H&E-stained section of a sentinel lymph node (breast cancer), from a whole-slide image, viewed at about 2.5×: the field is about 2.0 mm across.
Image:
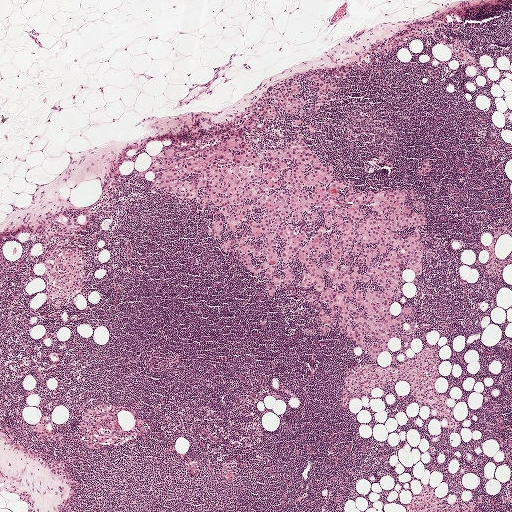
Question:
Which parts of this field are metastatic tumour?
Answer:
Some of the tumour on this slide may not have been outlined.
Boundaries of six metastatic tumour regions, simplified and listed clockwise, largest first: region 1: (269, 104), (285, 121), (259, 118), (245, 137), (257, 152), (301, 133), (331, 183), (415, 189), (434, 253), (393, 294), (416, 309), (416, 331), (398, 331), (410, 348), (391, 337), (370, 360), (339, 313), (321, 334), (306, 296), (321, 291), (296, 286), (298, 259), (270, 296), (265, 269), (253, 276), (221, 248), (228, 235), (208, 235), (222, 212), (143, 171), (171, 143), (210, 146); region 2: (316, 73), (333, 79), (339, 88), (338, 92), (334, 92), (333, 94), (339, 98), (338, 102), (331, 100), (329, 104), (324, 104), (313, 114), (308, 110), (317, 98), (317, 89), (309, 89), (315, 81), (310, 82), (308, 79), (309, 76); region 3: (292, 82), (300, 82), (301, 92), (292, 96), (294, 98), (301, 97), (306, 102), (302, 109), (306, 114), (301, 116), (299, 114), (300, 109), (293, 115), (285, 112), (284, 109), (282, 112), (279, 112), (278, 110), (279, 107), (282, 107), (281, 100), (272, 93), (280, 89), (279, 86), (283, 84), (285, 86), (290, 86); region 4: (426, 158), (428, 159), (430, 166), (430, 173), (426, 175), (420, 175), (414, 173), (416, 169), (421, 167), (422, 162), (424, 159); region 5: (344, 69), (347, 70), (349, 73), (349, 77), (339, 79), (331, 75), (332, 72), (337, 70), (341, 70); region 6: (314, 123), (319, 126), (320, 131), (316, 134), (311, 134), (307, 132), (305, 128), (308, 125).
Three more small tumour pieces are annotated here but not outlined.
About 15% of the image area is annotated as tumour.